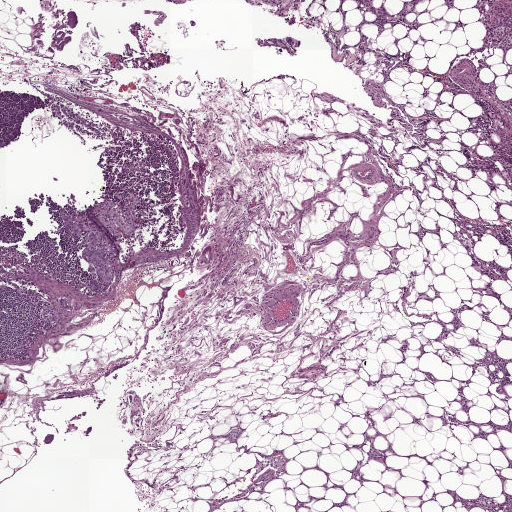
This is a crop of a whole-slide image: an H&E-stained breast-cancer sentinel lymph node section at roughly 2.5× magnification (the crop spans about 2.0 mm).
Outlines of two tumour regions, largest first (closed clockwise paths, crop pixels): region 1: (125, 190), (132, 191), (141, 200), (142, 206), (136, 235), (131, 238), (123, 236), (116, 276), (110, 287), (105, 288), (98, 282), (95, 274), (89, 273), (85, 261), (80, 259), (81, 237), (64, 232), (59, 214), (63, 206), (70, 215), (75, 210); region 2: (120, 115), (129, 116), (133, 119), (129, 122), (118, 120).
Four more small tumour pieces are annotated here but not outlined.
Tumour covers under 5% of the frame.